Image:
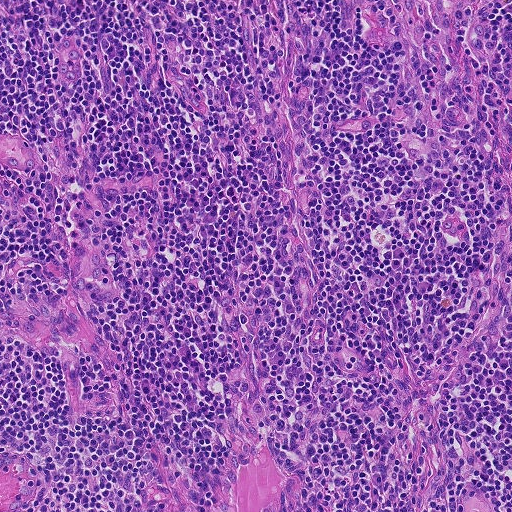
Lymph node section stained with H&E, from a whole-slide image of a breast-cancer sentinel node. Magnification about 10×, about 0.46 mm across the frame.
Question:
Is there metastatic carcinoma in this field?
Answer:
No, this field holds no outlined metastasis.